A 1.9-mm field of an H&E-stained sentinel lymph node from a breast-cancer patient (whole-slide image), shown at about 2.5×.
Image:
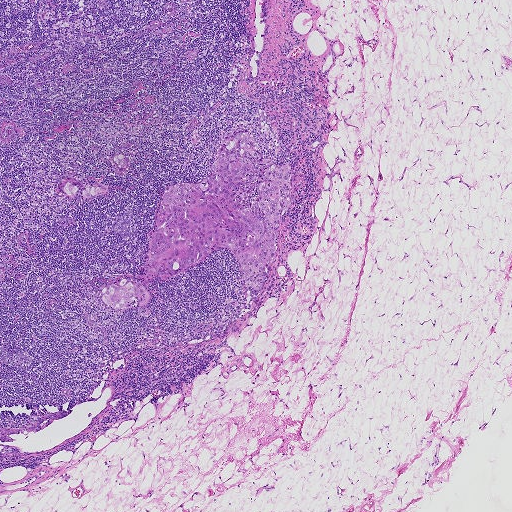
Question:
Outline the metastatic carcinoma in this image, as closed paths of (x, y) pixel coordinates.
Answer:
Six metastatic tumour regions, each outlined as a closed clockwise path in crop pixels (x, y), largest first: region 1: (242, 129), (249, 133), (261, 154), (275, 166), (290, 169), (294, 202), (277, 230), (272, 268), (259, 293), (251, 293), (246, 286), (239, 260), (223, 248), (169, 278), (152, 276), (147, 270), (150, 235), (166, 188), (203, 180), (226, 137); region 2: (117, 277), (126, 278), (142, 285), (148, 292), (149, 301), (143, 307), (143, 311), (148, 309), (151, 311), (151, 315), (142, 316), (138, 308), (136, 300), (121, 309), (108, 306), (102, 300), (100, 291), (105, 284); region 3: (66, 409), (71, 410), (70, 414), (66, 416), (54, 420), (51, 424), (37, 433), (33, 431), (26, 435), (21, 434), (20, 432), (16, 435), (8, 436), (12, 438), (16, 439), (12, 441), (4, 442), (0, 441), (0, 428), (9, 428), (17, 429), (30, 426), (53, 413), (61, 410); region 4: (68, 178), (75, 178), (78, 180), (79, 184), (78, 191), (74, 195), (70, 196), (67, 195), (60, 188), (60, 184), (62, 181); region 5: (87, 182), (94, 184), (97, 183), (104, 185), (106, 187), (106, 190), (104, 192), (93, 195), (87, 199), (85, 198), (82, 191); region 6: (120, 153), (124, 154), (127, 157), (128, 161), (128, 165), (124, 168), (120, 168), (116, 167), (111, 160), (112, 155).
The annotated tumour makes up about 5% of the crop.